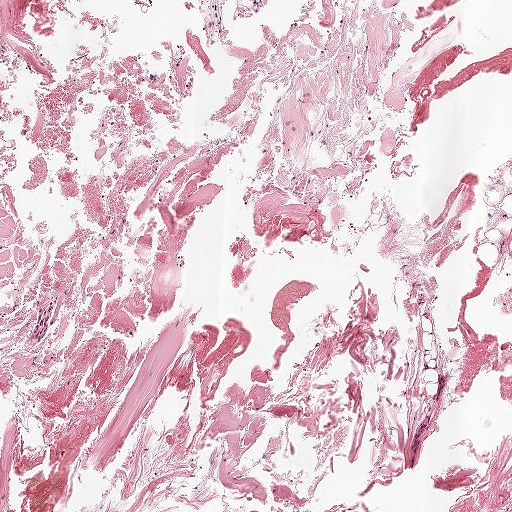
A 1-mm field of an H&E-stained sentinel lymph node from a breast-cancer patient (whole-slide image), shown at about 5×.
Question: Is there metastatic carcinoma in this field?
Answer: No, this field holds no outlined metastasis.